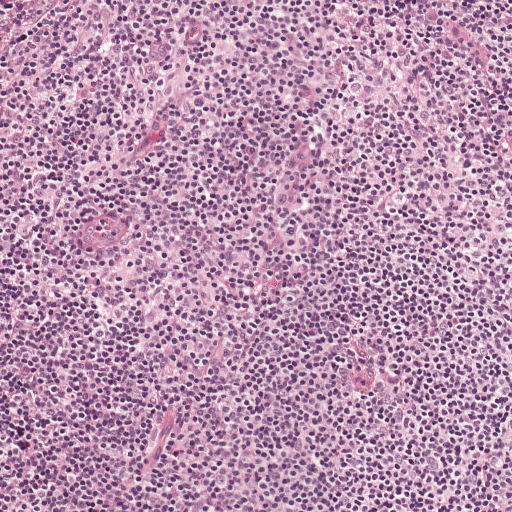
Lymph node section stained with H&E, from a whole-slide image of a breast-cancer sentinel node. Magnification about 10×, about 0.5 mm across the frame.